Question: 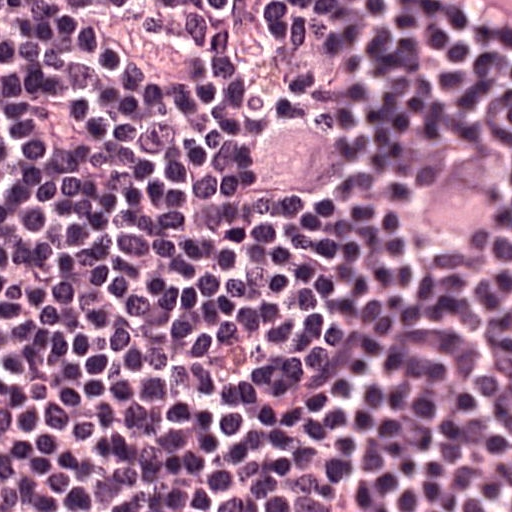
A 0.12-mm field of an H&E-stained sentinel lymph node from a breast-cancer patient (whole-slide image), shown at about 40×.
About how much of this crop is taken up by metastatic carcinoma?

Choices:
 (A) none: no tumour is outlined
 (B) about 25% to 45%
 (C) about 10% to 20%
 (D) about 5% or less
 (E) about 50% or more

Answer: (C) about 10% to 20%
About 15% of the field is tumour.
Two metastatic tumour regions, each outlined as a closed clockwise path in crop pixels (x, y), largest first: region 1: (227, 89), (313, 94), (370, 123), (444, 134), (415, 134), (427, 146), (455, 146), (466, 157), (511, 168), (511, 281), (392, 277), (273, 225), (210, 151), (216, 106); region 2: (211, 0), (474, 0), (471, 4), (471, 19), (235, 19).